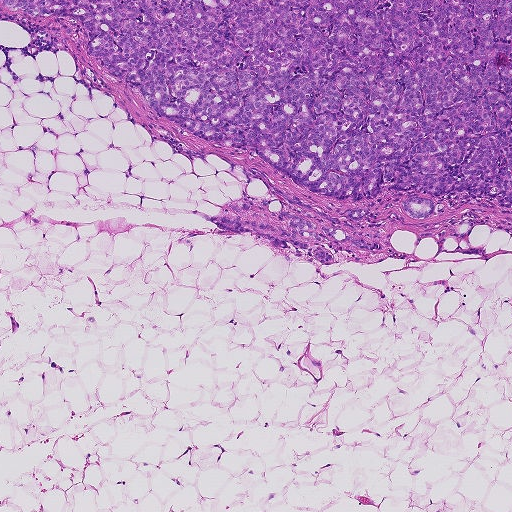
H&E-stained section of a sentinel lymph node (breast cancer), from a whole-slide image, viewed at about 5×: the field is about 0.93 mm across.
Question: Where is the metastatic tumour in this field?
Answer: Two metastatic tumour regions, each outlined as a closed clockwise path in crop pixels (x, y), largest first: region 1: (511, 0), (511, 211), (450, 192), (419, 220), (401, 203), (431, 196), (401, 190), (363, 202), (370, 211), (354, 220), (340, 213), (360, 201), (315, 194), (252, 153), (149, 113), (134, 88), (101, 71), (72, 17), (34, 17), (0, 1); region 2: (231, 198), (279, 201), (282, 210), (300, 215), (312, 211), (321, 226), (340, 229), (383, 248), (368, 250), (323, 236), (324, 246), (331, 249), (337, 262), (319, 265), (308, 250), (301, 250), (290, 242), (285, 243), (288, 248), (274, 246), (250, 231), (221, 232), (210, 217).
The annotated tumour makes up about 30% of the crop.